Lymph node section stained with H&E, from a whole-slide image of a breast-cancer sentinel node. Magnification about 10×, about 0.5 mm across the frame.
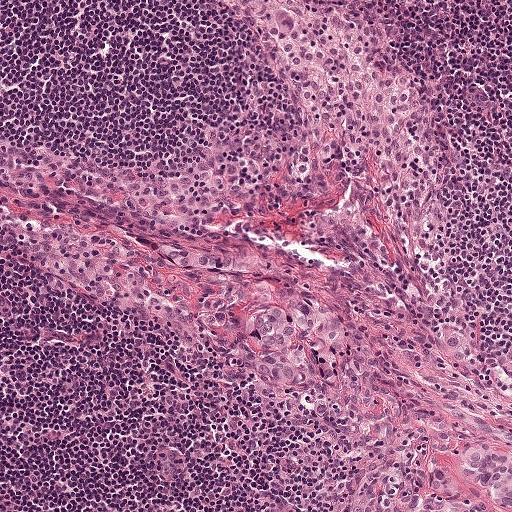
Two metastatic tumour regions, each outlined as a closed clockwise path in crop pixels (x, y), largest first: region 1: (319, 297), (333, 303), (345, 317), (347, 328), (335, 359), (310, 393), (268, 400), (254, 394), (242, 381), (240, 362), (250, 339), (250, 329), (243, 318), (270, 303), (302, 302); region 2: (494, 436), (511, 448), (511, 511), (501, 511), (489, 501), (486, 494), (474, 481), (462, 474), (461, 460), (456, 452), (462, 447).
The annotated tumour makes up about 5% of the crop.